Image:
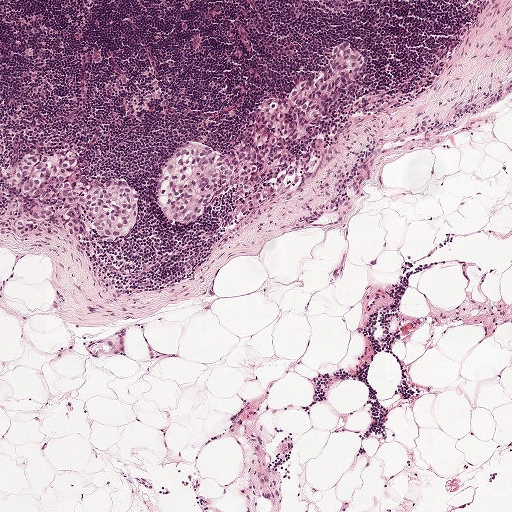
H&E-stained section of a sentinel lymph node (breast cancer), from a whole-slide image, viewed at about 5×: the field is about 1 mm across.
Question:
Is any metastatic breast cancer visible in this crop?
Answer:
Yes.
Two metastatic tumour regions, each outlined as a closed clockwise path in crop pixels (x, y), largest first: region 1: (341, 38), (355, 40), (367, 51), (367, 64), (322, 118), (297, 136), (282, 174), (284, 187), (254, 215), (234, 213), (237, 198), (230, 186), (189, 224), (176, 225), (161, 217), (158, 192), (176, 145), (196, 139), (221, 152), (239, 147), (262, 101), (291, 92), (327, 64); region 2: (56, 145), (81, 154), (87, 179), (119, 179), (138, 188), (138, 215), (123, 240), (109, 242), (96, 237), (88, 243), (77, 242), (60, 211), (44, 221), (31, 236), (21, 238), (12, 232), (7, 217), (4, 171), (10, 162), (36, 146).
About 10% of the image area is annotated as tumour.